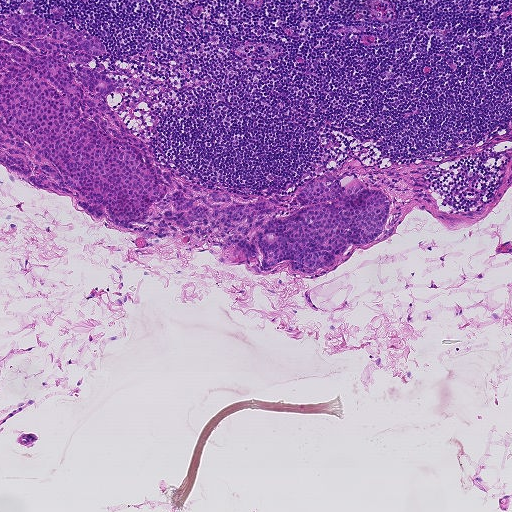
H&E-stained section of a sentinel lymph node (breast cancer), from a whole-slide image, viewed at about 5×: the field is about 0.93 mm across.
Tumour region outline (a closed clockwise path, crop pixels): (20, 2), (52, 22), (62, 7), (56, 23), (102, 39), (103, 57), (93, 56), (118, 87), (108, 105), (183, 178), (272, 199), (355, 173), (392, 204), (384, 233), (307, 277), (288, 260), (260, 270), (218, 238), (95, 222), (66, 195), (9, 175), (0, 21), (24, 13).
The annotated tumour makes up about 15% of the crop.